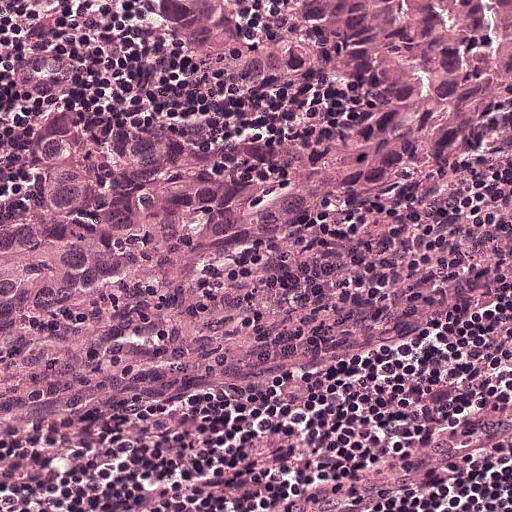
Lymph node section stained with H&E, from a whole-slide image of a breast-cancer sentinel node. Magnification about 20×, about 0.25 mm across the frame.
Two metastatic tumour regions, each outlined as a closed clockwise path in crop pixels (x, y), largest first: region 1: (0, 0), (511, 0), (511, 120), (497, 138), (358, 208), (232, 244), (146, 290), (0, 334); region 2: (511, 278), (511, 356), (508, 356), (505, 352), (504, 348), (504, 336), (502, 332), (502, 305), (504, 302), (504, 298), (505, 296), (505, 291), (506, 290), (506, 286).
About 45% of the image area is annotated as tumour.